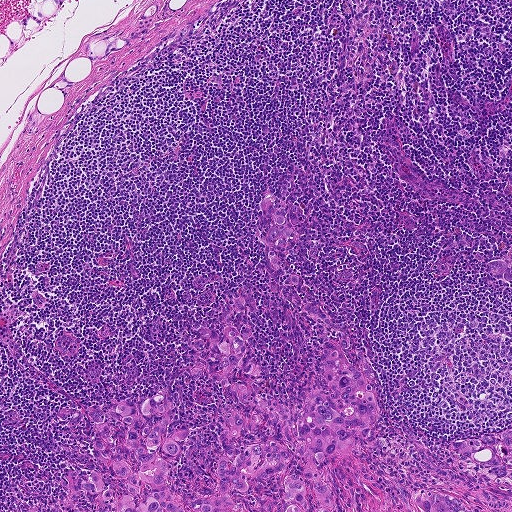
A 0.93-mm field of an H&E-stained sentinel lymph node from a breast-cancer patient (whole-slide image), shown at about 5×.
Metastatic tumour is annotated in this field.
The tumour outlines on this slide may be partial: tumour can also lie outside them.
Boundaries of three metastatic tumour regions, simplified and listed clockwise, largest first: region 1: (250, 322), (245, 360), (265, 377), (247, 381), (294, 423), (310, 389), (326, 394), (330, 336), (350, 342), (379, 407), (354, 448), (410, 497), (451, 487), (408, 441), (452, 466), (448, 442), (509, 427), (511, 511), (118, 511), (80, 483), (94, 470), (128, 492), (95, 459), (86, 407), (161, 388), (177, 402), (166, 436), (190, 429), (166, 459), (183, 500), (219, 495), (234, 408), (242, 450), (280, 439), (278, 419), (255, 426), (251, 405), (189, 370), (215, 369), (220, 334); region 2: (266, 192), (275, 193), (278, 202), (286, 206), (294, 233), (289, 241), (286, 250), (278, 254), (281, 263), (301, 282), (296, 284), (284, 284), (286, 277), (289, 275), (271, 266), (269, 263), (266, 235), (273, 218), (270, 208), (268, 210), (258, 210), (260, 199); region 3: (511, 252), (511, 285), (506, 280), (499, 276), (491, 275), (485, 269), (486, 261), (493, 258), (502, 258), (510, 255).
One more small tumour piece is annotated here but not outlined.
The annotated tumour makes up about 15% of the crop.